Question: 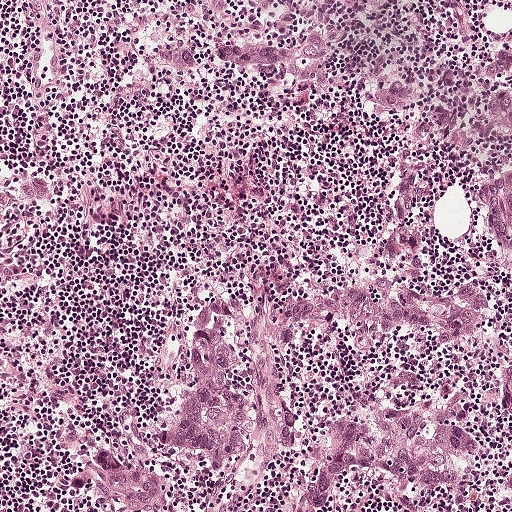
At roughly what magnification is this field shown?

Choices:
 (A) about 40×
 (B) about 5×
 (C) about 10×
 (D) about 20×
 (E) about 2.5×

Answer: (C) about 10×
H&E-stained section of a sentinel lymph node (breast cancer), from a whole-slide image, viewed at about 10×: the field is about 0.5 mm across.